H&E-stained section of a sentinel lymph node (breast cancer), from a whole-slide image, viewed at about 20×: the field is about 0.23 mm across.
Question: 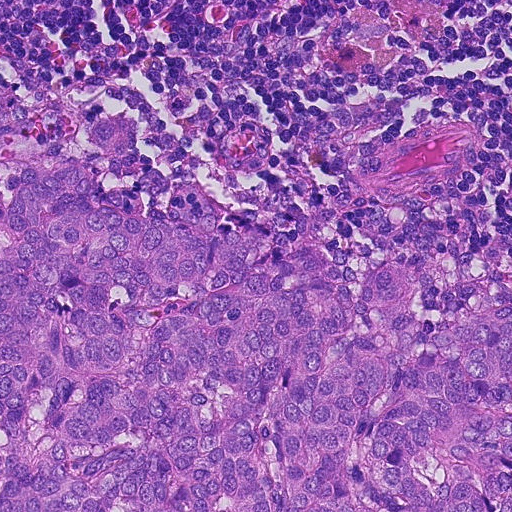
Estimate the proportion of this field that is metastatic tumour.

Choices:
 (A) about 5% or less
 (B) about 10% to 20%
 (C) about 50% or more
 (D) about 25% to 45%
 (E) none: no tumour is outlined

Answer: (C) about 50% or more
About 60% of the field is tumour.
Metastatic tumour outline, simplified to 13 points and listed clockwise in crop pixels (x, y): (0, 69), (40, 98), (139, 118), (142, 154), (204, 184), (223, 214), (321, 248), (356, 245), (384, 266), (451, 282), (511, 281), (511, 511), (0, 511).